Question: 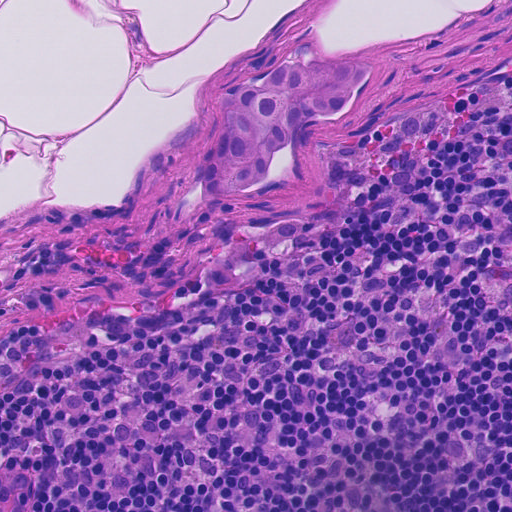
At roughly what magnification is this field shown?

Choices:
 (A) about 10×
 (B) about 20×
 (C) about 2.5×
 (D) about 40×
 (E) about 5×

Answer: (B) about 20×
A 0.23-mm field of an H&E-stained sentinel lymph node from a breast-cancer patient (whole-slide image), shown at about 20×.
The outlined metastatic tumour's edge, as a closed clockwise path of 17 points: (324, 54), (376, 62), (371, 82), (357, 89), (350, 110), (335, 120), (318, 120), (301, 132), (264, 182), (217, 198), (198, 194), (191, 184), (190, 164), (214, 113), (215, 86), (269, 74), (281, 62).
About 5% of this field is tumour.
Question: 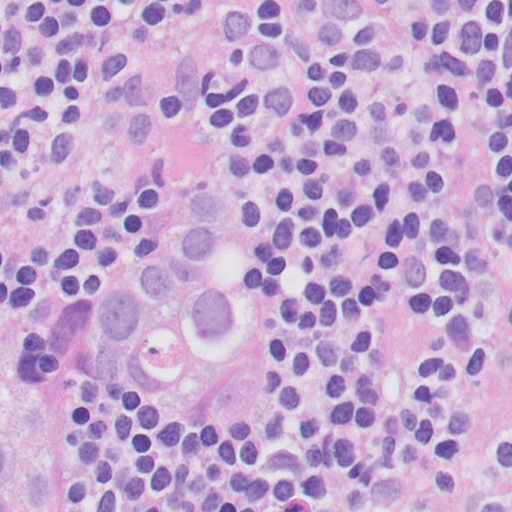
At roughly what magnification is this field shown?

Choices:
 (A) about 40×
 (B) about 20×
 (C) about 10×
 (D) about 5×
 (E) about 2.5×

Answer: (A) about 40×
This is a crop of a whole-slide image: an H&E-stained breast-cancer sentinel lymph node section at roughly 40× magnification (the crop spans about 0.13 mm).
Boundaries of two metastatic tumour regions, simplified and listed clockwise, largest first: region 1: (245, 154), (286, 260), (298, 322), (292, 389), (265, 442), (213, 456), (160, 442), (115, 414), (83, 362), (110, 245), (147, 200), (187, 164); region 2: (7, 295), (61, 404), (67, 455), (65, 511), (0, 511), (0, 297).
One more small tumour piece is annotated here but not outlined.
Tumour covers about 25% of the frame.
Question: 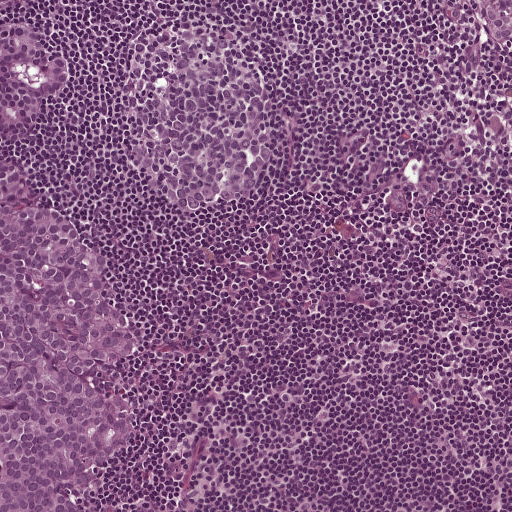
At roughly what magnification is this field shown?

Choices:
 (A) about 10×
 (B) about 40×
 (C) about 5×
 (D) about 20×
 (E) about 2.5×

Answer: (A) about 10×
This is a crop of a whole-slide image: an H&E-stained breast-cancer sentinel lymph node section at roughly 10× magnification (the crop spans about 0.5 mm).
Two metastatic tumour regions, each outlined as a closed clockwise path in crop pixels (x, y), largest first: region 1: (4, 20), (60, 42), (70, 60), (60, 97), (40, 102), (34, 135), (5, 144), (6, 152), (102, 234), (138, 328), (134, 437), (106, 465), (97, 511), (0, 511); region 2: (455, 0), (511, 0), (511, 49), (496, 46), (488, 40), (465, 8).
Tumour covers about 20% of the frame.
Question: 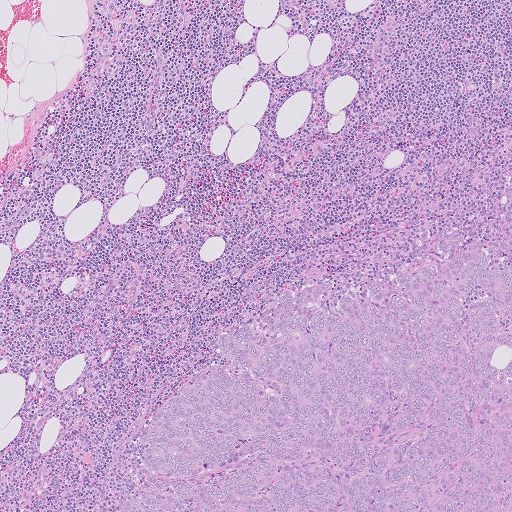
At roughly what magnification is this field shown?

Choices:
 (A) about 40×
 (B) about 20×
 (C) about 5×
 (D) about 2.5×
 (E) about 10×

Answer: (C) about 5×
H&E-stained section of a sentinel lymph node (breast cancer), from a whole-slide image, viewed at about 5×: the field is about 1.0 mm across.
Boundaries of two metastatic tumour regions, simplified and listed clockwise, largest first: region 1: (455, 224), (511, 254), (511, 511), (113, 511), (136, 472), (132, 430), (209, 360), (234, 315), (301, 288), (351, 288); region 2: (511, 186), (511, 223), (499, 208), (504, 191).
About 30% of this field is tumour.